A 0.12-mm field of an H&E-stained sentinel lymph node from a breast-cancer patient (whole-slide image), shown at about 40×.
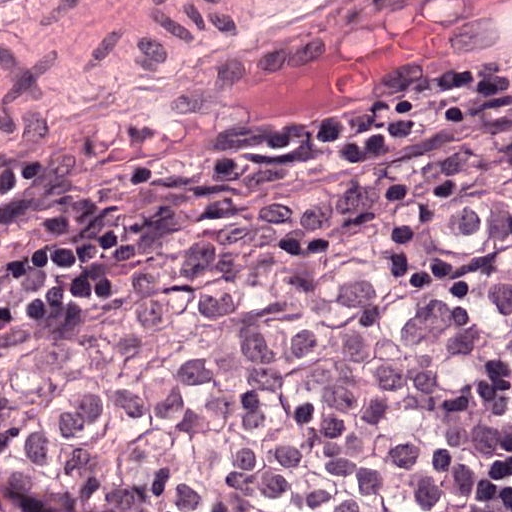
Question: Which parts of this field are metastatic tumour?
Answer: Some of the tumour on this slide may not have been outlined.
Tumour region outline (a closed clockwise path, crop pixels): (511, 244), (511, 511), (0, 510), (0, 393), (19, 382), (145, 329).
The annotated tumour makes up about 40% of the crop.